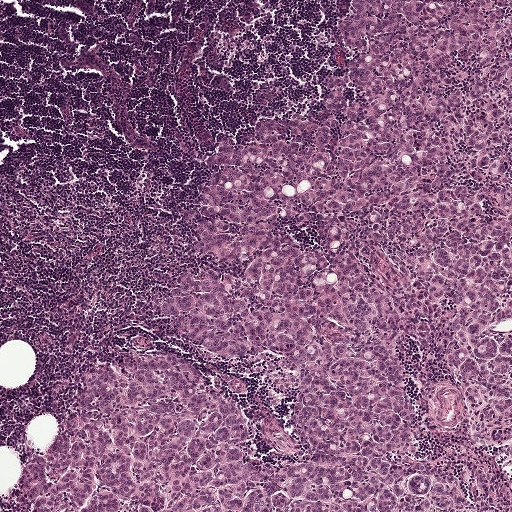
H&E-stained section of a sentinel lymph node (breast cancer), from a whole-slide image, viewed at about 5×: the field is about 1 mm across.
The outlined metastatic tumour's edge, as a closed clockwise path of 22 points: (348, 0), (511, 0), (511, 322), (490, 329), (511, 331), (511, 511), (18, 507), (75, 381), (124, 358), (198, 368), (241, 413), (248, 454), (300, 454), (280, 356), (204, 356), (160, 317), (176, 272), (244, 267), (189, 254), (177, 216), (213, 149), (322, 104).
About 60% of the image area is annotated as tumour.